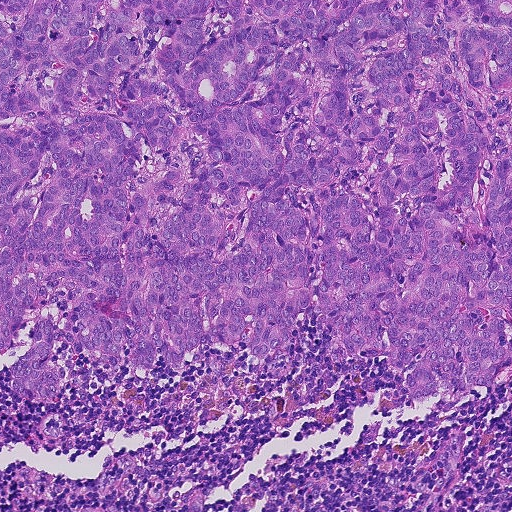
A 0.46-mm field of an H&E-stained sentinel lymph node from a breast-cancer patient (whole-slide image), shown at about 10×.
The outlined metastatic tumour's edge, as a closed clockwise path of 21 points: (0, 0), (511, 0), (511, 382), (376, 416), (396, 372), (379, 349), (346, 363), (331, 352), (314, 303), (294, 373), (278, 381), (211, 344), (137, 378), (128, 364), (100, 380), (86, 370), (36, 408), (9, 369), (32, 333), (17, 329), (10, 354).
About 75% of the image area is annotated as tumour.